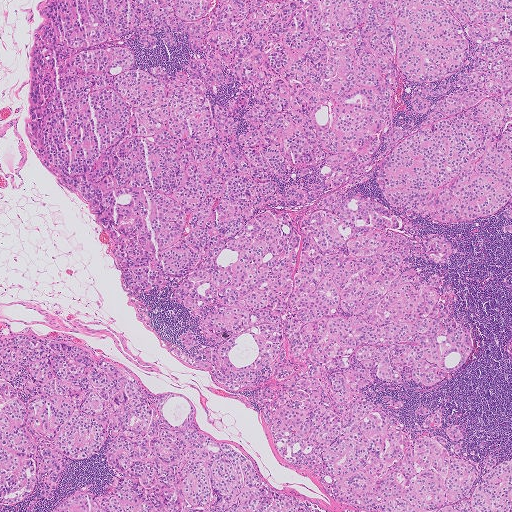
A 2.0-mm field of an H&E-stained sentinel lymph node from a breast-cancer patient (whole-slide image), shown at about 2.5×.
Boundaries of two metastatic tumour regions, simplified and listed clockwise, largest first: region 1: (511, 0), (511, 233), (416, 218), (457, 253), (421, 264), (471, 342), (439, 388), (369, 390), (404, 421), (457, 417), (476, 464), (511, 456), (511, 511), (343, 511), (250, 399), (178, 354), (190, 320), (155, 296), (146, 324), (33, 158), (40, 3); region 2: (0, 338), (65, 341), (132, 372), (152, 391), (180, 393), (191, 402), (194, 430), (234, 445), (258, 462), (273, 491), (322, 511), (0, 511).
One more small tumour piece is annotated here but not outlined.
About 80% of this field is tumour.